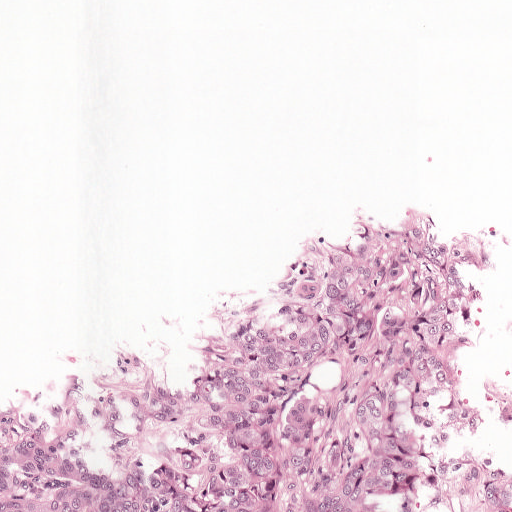
Lymph node section stained with H&E, from a whole-slide image of a breast-cancer sentinel node. Magnification about 10×, about 0.5 mm across the frame.
Question: Where is the metastatic tumour in this field? Give each region's outline as (x, y) pixel points.
Answer: Tumour region outline (a closed clockwise path, crop pixels): (460, 205), (511, 228), (511, 278), (480, 342), (481, 364), (504, 369), (511, 511), (0, 511), (0, 392), (202, 305), (357, 206).
The annotated tumour makes up about 45% of the crop.